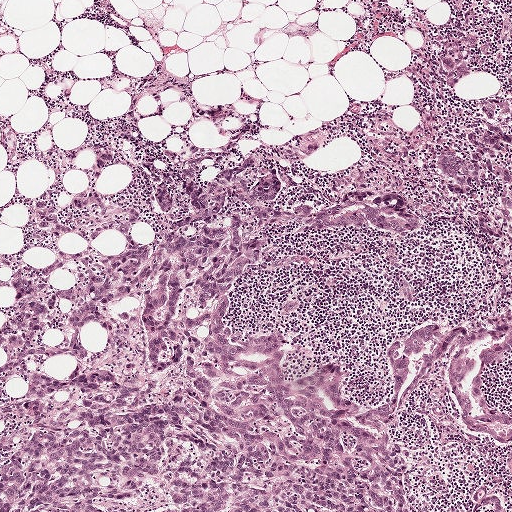
This is a crop of a whole-slide image: an H&E-stained breast-cancer sentinel lymph node section at roughly 5× magnification (the crop spans about 1 mm).
Metastatic tumour is annotated in this field.
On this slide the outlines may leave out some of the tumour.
Tumour region outline (a closed clockwise path, crop pixels): (237, 211), (261, 256), (229, 304), (228, 330), (282, 331), (290, 376), (342, 363), (361, 406), (380, 399), (383, 353), (402, 327), (442, 324), (398, 423), (421, 511), (0, 511), (0, 463), (24, 446), (18, 395), (30, 365), (142, 375), (130, 298), (90, 326), (64, 323), (78, 288).
About 30% of the image area is annotated as tumour.